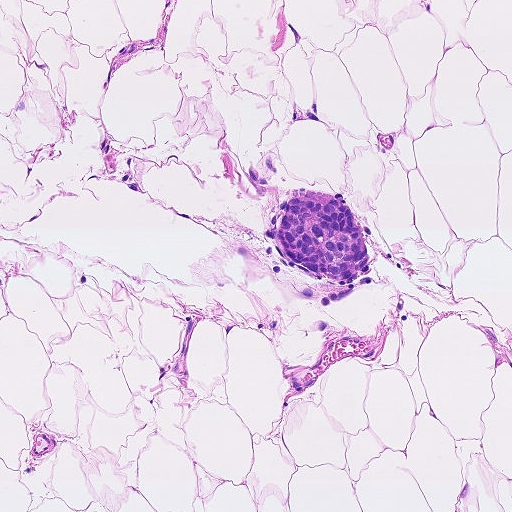
This is a crop of a whole-slide image: an H&E-stained breast-cancer sentinel lymph node section at roughly 10× magnification (the crop spans about 0.46 mm).
Question: Describe where the metastatic carcinoma lies in this crop.
Answer: One metastatic tumour region; its boundary, reduced to 11 corners and listed clockwise: (312, 186), (346, 196), (360, 212), (372, 269), (364, 283), (328, 287), (290, 276), (272, 248), (268, 224), (280, 202), (299, 189).
The annotated tumour makes up about 5% of the crop.